Question: 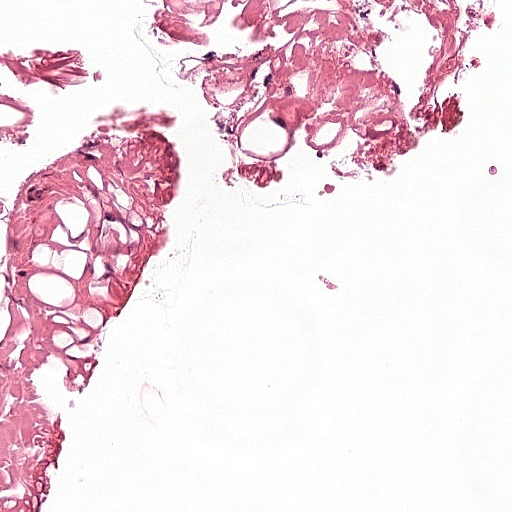
H&E-stained section of a sentinel lymph node (breast cancer), from a whole-slide image, viewed at about 20×: the field is about 0.25 mm across.
About how much of this crop is taken up by metastatic carcinoma?

Choices:
 (A) about 50% or more
 (B) about 25% to 45%
 (C) none: no tumour is outlined
 (D) about 10% to 20%
 (E) about 5% or less

Answer: (C) none: no tumour is outlined
No metastatic tumour is outlined in this field.